Question: 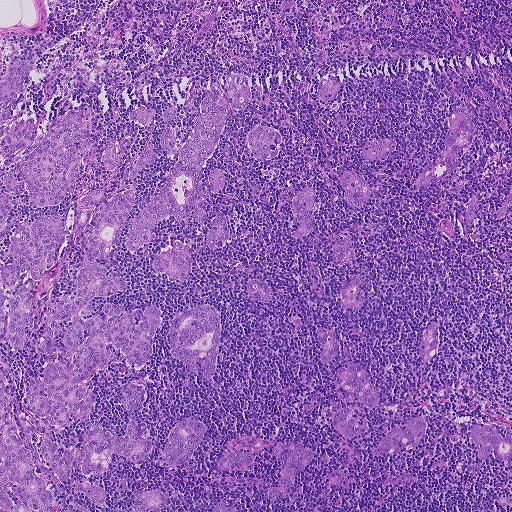
Lymph node section stained with H&E, from a whole-slide image of a breast-cancer sentinel node. Magnification about 5×, about 0.93 mm across the frame.
Estimate the proportion of this field that is metastatic tumour.

Choices:
 (A) none: no tumour is outlined
 (B) about 25% to 45%
 (C) about 10% to 20%
 (D) about 5% or less
 (E) about 50% or more

Answer: (B) about 25% to 45%
The eight largest tumour regions' boundaries, simplified and listed clockwise, largest first: region 1: (136, 184), (118, 241), (95, 261), (128, 286), (82, 317), (103, 315), (105, 304), (155, 305), (152, 355), (133, 368), (109, 344), (114, 364), (83, 380), (87, 421), (47, 420), (71, 449), (94, 424), (121, 435), (120, 388), (137, 382), (147, 394), (133, 417), (152, 451), (136, 467), (113, 453), (99, 477), (74, 467), (49, 511), (26, 509), (11, 484), (6, 510), (0, 368), (23, 443), (38, 426), (26, 378), (75, 355), (38, 347), (46, 313), (74, 291), (99, 210); region 2: (15, 48), (22, 59), (34, 62), (10, 109), (13, 116), (24, 111), (19, 122), (34, 118), (32, 144), (79, 106), (79, 120), (90, 125), (95, 154), (90, 163), (81, 157), (73, 191), (57, 204), (34, 204), (22, 168), (13, 177), (21, 184), (20, 193), (2, 188), (0, 80); region 3: (242, 74), (250, 90), (250, 100), (244, 109), (229, 107), (202, 174), (206, 203), (202, 206), (206, 214), (203, 224), (198, 224), (190, 213), (183, 220), (168, 218), (159, 222), (153, 239), (138, 251), (129, 251), (124, 243), (126, 226), (154, 196), (181, 158), (174, 161), (166, 155), (160, 142), (165, 109), (176, 107), (170, 125), (179, 147), (201, 115), (200, 106), (206, 90), (211, 90), (213, 84), (223, 94), (228, 78); region 4: (58, 214), (65, 227), (65, 240), (58, 249), (59, 258), (54, 266), (42, 279), (32, 280), (29, 272), (25, 272), (19, 274), (20, 278), (14, 285), (1, 288), (5, 295), (10, 294), (24, 284), (32, 296), (34, 304), (31, 322), (28, 326), (24, 325), (25, 329), (28, 330), (27, 338), (18, 348), (14, 348), (3, 338), (0, 340), (0, 261), (6, 265), (13, 265), (14, 258), (7, 256), (6, 253), (16, 226), (21, 222), (31, 223), (39, 217); region 5: (203, 304), (213, 306), (217, 310), (220, 321), (219, 354), (212, 374), (213, 385), (199, 374), (189, 370), (173, 356), (169, 351), (169, 346), (169, 330), (172, 320), (179, 312); region 6: (462, 106), (468, 108), (472, 119), (472, 140), (470, 145), (457, 156), (453, 171), (435, 184), (419, 186), (415, 183), (416, 178), (443, 149), (450, 127), (450, 116), (453, 111); region 7: (193, 418), (202, 424), (205, 428), (205, 434), (189, 462), (185, 465), (164, 466), (156, 466), (154, 461), (160, 456), (171, 432), (177, 423); region 8: (283, 441), (295, 443), (311, 450), (314, 454), (293, 480), (286, 496), (282, 498), (271, 499), (267, 495), (277, 482), (279, 460), (270, 453), (272, 447), (278, 443).
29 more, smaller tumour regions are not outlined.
About 25% of the field is tumour.